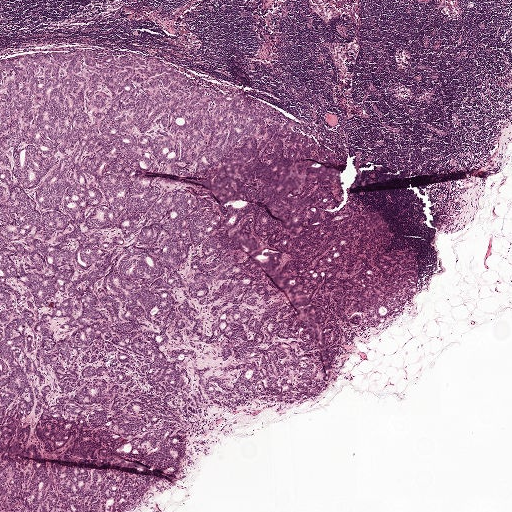
Lymph node section stained with H&E, from a whole-slide image of a breast-cancer sentinel node. Magnification about 2.5×, about 2.0 mm across the frame.
Outlines of two tumour regions, largest first (closed clockwise paths, crop pixels): region 1: (127, 49), (222, 86), (322, 141), (379, 213), (356, 223), (398, 236), (380, 213), (393, 222), (399, 227), (402, 230), (413, 248), (418, 278), (342, 310), (418, 290), (334, 342), (270, 248), (210, 210), (285, 297), (320, 392), (196, 410), (174, 469), (17, 415), (0, 443), (0, 59); region 2: (0, 453), (34, 462), (132, 472), (154, 478), (143, 498), (126, 511), (0, 511).
Region 1 encloses a non-tumour hole of about 5% of its area.
The annotated tumour makes up about 45% of the crop.